Question: 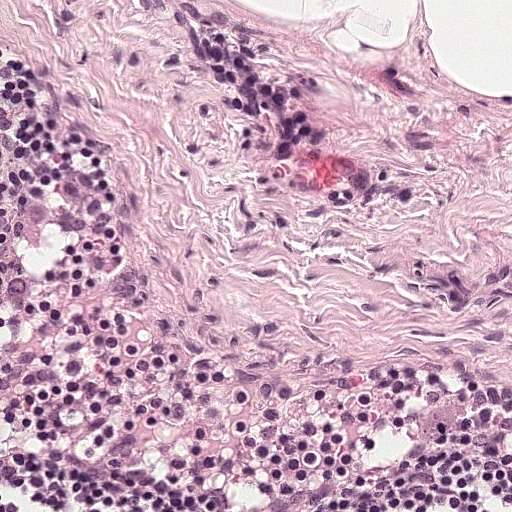
A 0.25-mm field of an H&E-stained sentinel lymph node from a breast-cancer patient (whole-slide image), shown at about 20×.
What fraction of the image area is metastatic tumour?

Choices:
 (A) about 25% to 45%
 (B) about 10% to 20%
 (C) about 5% or less
 (D) about 50% or more
 (E) none: no tumour is outlined

Answer: (E) none: no tumour is outlined
No metastatic tumour is outlined in this field.